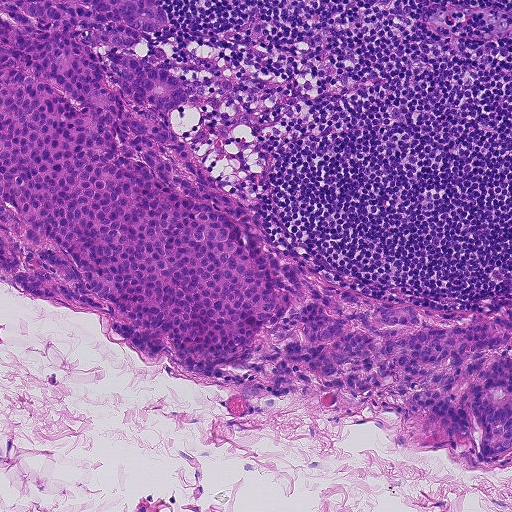
Lymph node section stained with H&E, from a whole-slide image of a breast-cancer sentinel node. Magnification about 10×, about 0.46 mm across the frame.
Tumour region outline (a closed clockwise path, crop pixels): (0, 0), (161, 0), (162, 35), (143, 34), (192, 96), (170, 123), (272, 242), (340, 286), (511, 318), (511, 450), (478, 461), (393, 397), (252, 395), (193, 380), (174, 372), (168, 353), (148, 366), (89, 312), (0, 284).
About 40% of this field is tumour.